Image:
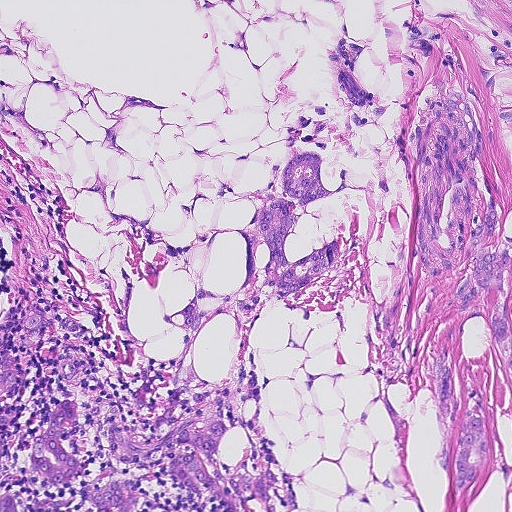
Lymph node section stained with H&E, from a whole-slide image of a breast-cancer sentinel node. Magnification about 10×, about 0.46 mm across the frame.
Question:
Is there metastatic carcinoma in this field?
Answer:
Yes.
Boundaries of four metastatic tumour regions, simplified and listed clockwise, largest first: region 1: (42, 304), (48, 314), (12, 454), (27, 460), (50, 406), (64, 397), (79, 402), (68, 450), (97, 468), (109, 456), (112, 424), (158, 438), (183, 418), (193, 388), (209, 388), (260, 430), (295, 485), (289, 511), (0, 511), (0, 352), (26, 309); region 2: (457, 76), (478, 84), (490, 103), (490, 148), (480, 168), (511, 238), (511, 356), (493, 339), (480, 291), (471, 311), (448, 310), (452, 288), (465, 262), (448, 276), (426, 278), (412, 261), (407, 121), (434, 85); region 3: (319, 152), (320, 179), (325, 186), (334, 187), (342, 166), (346, 174), (344, 192), (308, 204), (285, 245), (290, 262), (332, 240), (341, 245), (334, 263), (296, 292), (269, 300), (250, 320), (241, 323), (224, 314), (214, 316), (187, 346), (181, 330), (163, 320), (180, 312), (202, 284), (219, 291), (238, 289), (243, 282), (246, 244), (236, 232), (267, 188), (280, 191), (282, 173), (292, 156); region 4: (438, 339), (453, 356), (462, 412), (477, 376), (497, 441), (509, 460), (511, 455), (511, 511), (454, 511), (448, 492), (448, 470), (442, 472), (438, 451), (440, 405), (434, 361).
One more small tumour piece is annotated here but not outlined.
Tumour covers about 25% of the frame.